Question: 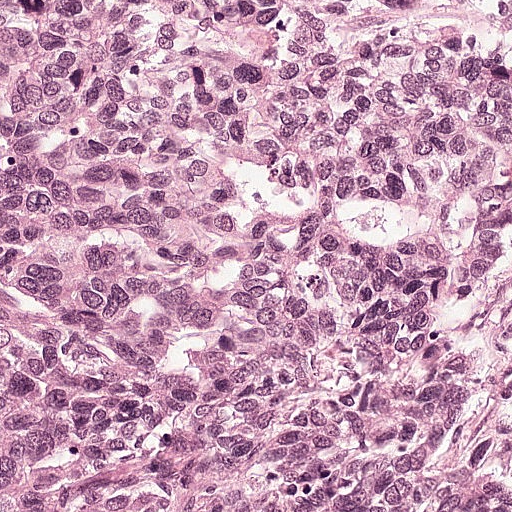
About what magnification does this crop show?

Choices:
 (A) about 40×
 (B) about 5×
 (C) about 2.5×
 (D) about 20×
 (E) about 10×

Answer: (D) about 20×
A 0.25-mm field of an H&E-stained sentinel lymph node from a breast-cancer patient (whole-slide image), shown at about 20×.